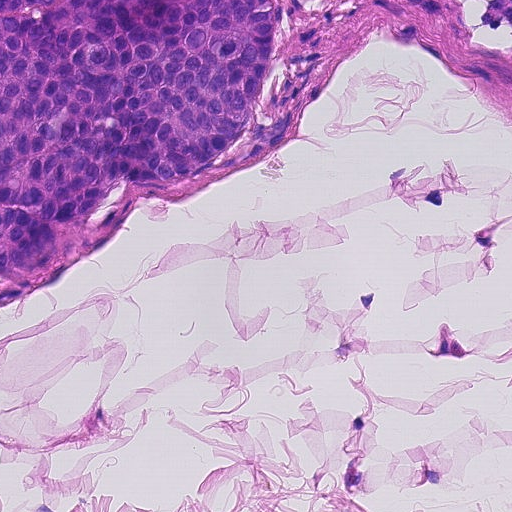
H&E-stained section of a sentinel lymph node (breast cancer), from a whole-slide image, viewed at about 20×: the field is about 0.23 mm across.
Question: Which parts of this field are metastatic tumour? Answer with the outline of each region, in pixels.
Answer: Tumour region outline (a closed clockwise path, crop pixels): (0, 0), (278, 0), (287, 19), (252, 136), (187, 184), (128, 189), (126, 230), (0, 302).
About 20% of this field is tumour.